Question: 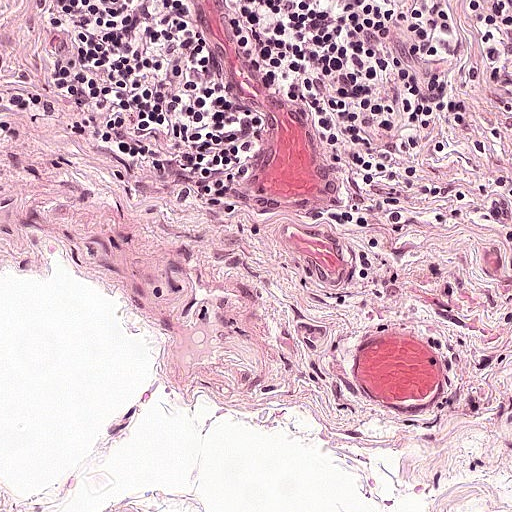
At roughly what magnification is this field shown?

Choices:
 (A) about 40×
 (B) about 20×
 (C) about 2.5×
 (D) about 10×
 (E) about 5×

Answer: (B) about 20×
A 0.25-mm field of an H&E-stained sentinel lymph node from a breast-cancer patient (whole-slide image), shown at about 20×.